Image:
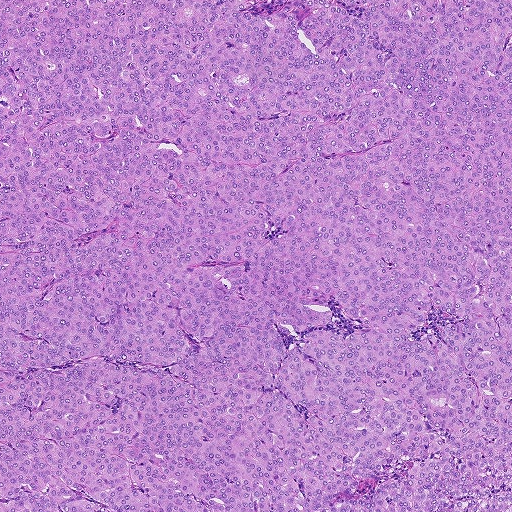
H&E-stained section of a sentinel lymph node (breast cancer), from a whole-slide image, viewed at about 5×: the field is about 0.93 mm across.
Question:
Where is the metastatic tumour in this field?
Answer:
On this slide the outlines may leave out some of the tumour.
Metastatic tumour covers the whole field.
The annotated tumour makes up over 95% of the crop.